Question: 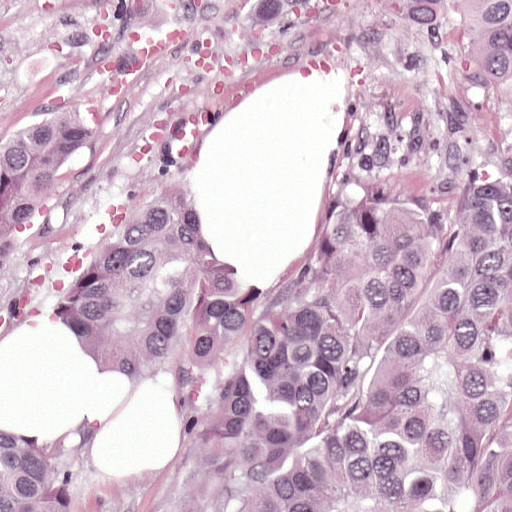
This is a crop of a whole-slide image: an H&E-stained breast-cancer sentinel lymph node section at roughly 20× magnification (the crop spans about 0.25 mm).
What fraction of the image area is metastatic tumour?

Choices:
 (A) about 25% to 45%
 (B) none: no tumour is outlined
 (C) about 10% to 20%
 (D) about 5% or less
 (E) about 50% or more

Answer: (E) about 50% or more
About 75% of the field is tumour.
One metastatic tumour region; its boundary, reduced to 19 corners and listed clockwise: (0, 0), (511, 0), (511, 511), (0, 511), (0, 422), (85, 456), (182, 431), (170, 376), (128, 388), (58, 314), (102, 238), (168, 181), (222, 244), (270, 268), (340, 188), (360, 88), (345, 54), (248, 56), (0, 241).